Lymph node section stained with H&E, from a whole-slide image of a breast-cancer sentinel node. Magnification about 40×, about 0.12 mm across the frame.
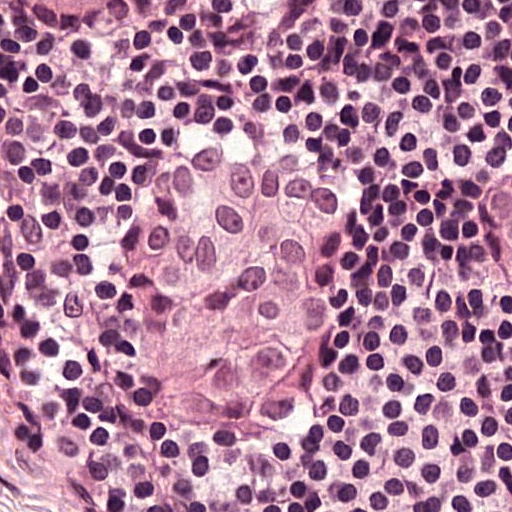
Outlines of three tumour regions, largest first (closed clockwise paths, crop pixels): region 1: (173, 128), (289, 128), (368, 170), (372, 241), (357, 333), (331, 420), (302, 458), (168, 451), (118, 417), (126, 191), (139, 154); region 2: (499, 170), (511, 172), (511, 311), (499, 304), (497, 296), (489, 291), (489, 286), (481, 286), (473, 265), (470, 265), (465, 215), (473, 201), (476, 183), (497, 175); region 3: (213, 0), (213, 3), (207, 3), (192, 11), (184, 11), (171, 16), (171, 19), (163, 19), (147, 26), (94, 26), (92, 24), (65, 24), (63, 19), (50, 11), (44, 11), (44, 8), (31, 1), (26, 1).
The annotated tumour makes up about 30% of the crop.